Image:
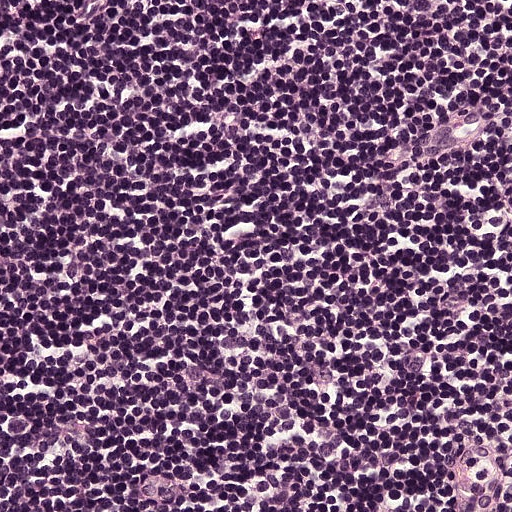
This is a crop of a whole-slide image: an H&E-stained breast-cancer sentinel lymph node section at roughly 20× magnification (the crop spans about 0.25 mm).
Question:
Is there metastatic carcinoma in this field?
Answer:
No, this field holds no outlined metastasis.